H&E-stained section of a sentinel lymph node (breast cancer), from a whole-slide image, viewed at about 5×: the field is about 1.0 mm across.
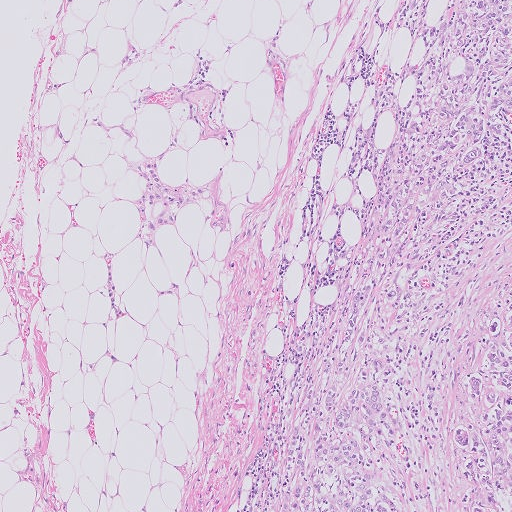
Tumour region outline (a closed clockwise path, crop pixels): (432, 0), (511, 0), (511, 511), (256, 511), (274, 402), (324, 266), (366, 222), (402, 147).
About 35% of the image area is annotated as tumour.